This is a crop of a whole-slide image: an H&E-stained breast-cancer sentinel lymph node section at roughly 5× magnification (the crop spans about 1 mm).
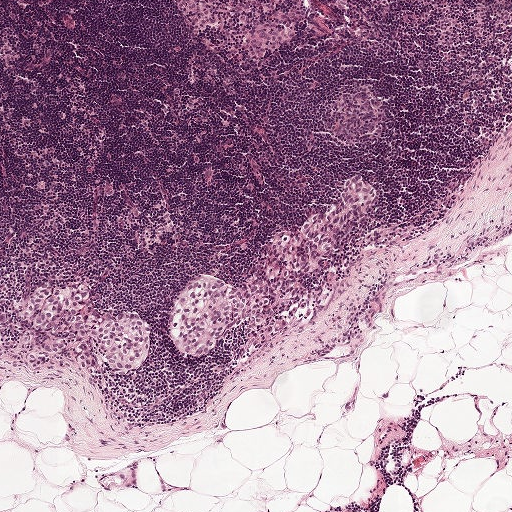
Two metastatic tumour regions, each outlined as a closed clockwise path in crop pixels (x, y), largest first: region 1: (353, 171), (367, 173), (379, 184), (379, 197), (334, 251), (309, 270), (294, 307), (296, 320), (266, 348), (246, 346), (249, 332), (242, 320), (201, 356), (188, 358), (173, 350), (170, 325), (188, 278), (208, 272), (233, 285), (251, 280), (274, 234), (303, 225), (339, 197); region 2: (68, 278), (93, 287), (99, 312), (131, 312), (150, 321), (150, 348), (135, 372), (121, 375), (108, 370), (100, 376), (89, 375), (72, 344), (56, 354), (43, 369), (33, 370), (24, 365), (19, 350), (16, 304), (22, 296), (48, 280).
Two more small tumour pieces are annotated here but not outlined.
About 10% of the image area is annotated as tumour.